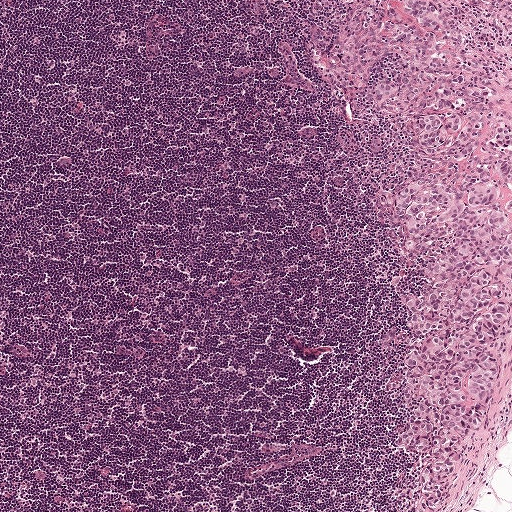
This is a crop of a whole-slide image: an H&E-stained breast-cancer sentinel lymph node section at roughly 5× magnification (the crop spans about 1 mm).
Two metastatic tumour regions, each outlined as a closed clockwise path in crop pixels (x, y), largest first: region 1: (423, 53), (490, 82), (498, 105), (485, 124), (511, 126), (507, 349), (439, 511), (409, 511), (426, 464), (402, 443), (407, 404), (387, 384), (404, 366), (406, 303), (458, 237), (450, 227), (408, 250), (381, 210), (376, 195), (429, 159), (412, 124), (365, 97), (375, 77); region 2: (433, 0), (440, 5), (444, 13), (444, 34), (436, 35), (422, 28), (410, 14), (404, 10), (401, 1).
Tumour covers about 15% of the frame.